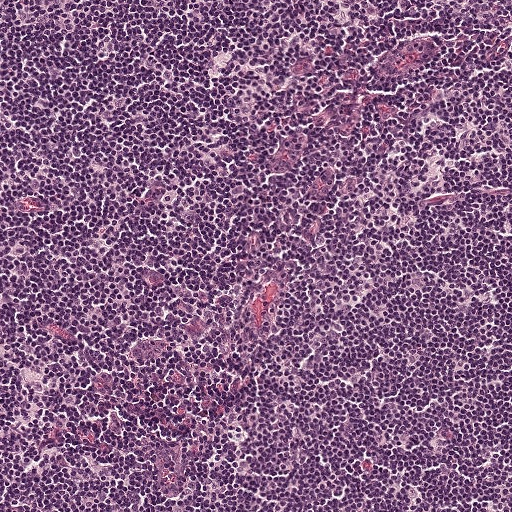
H&E-stained section of a sentinel lymph node (breast cancer), from a whole-slide image, viewed at about 10×: the field is about 0.5 mm across.
Question: Does this lymph node field contain metastatic tumour?
Answer: No: no metastatic tumour is outlined anywhere in this field.